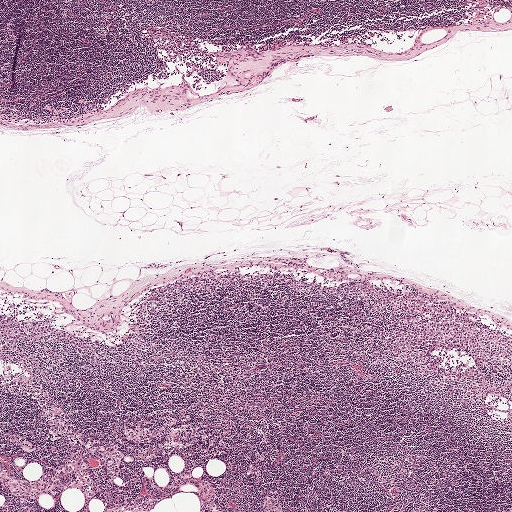
A 2.0-mm field of an H&E-stained sentinel lymph node from a breast-cancer patient (whole-slide image), shown at about 2.5×.
Two metastatic tumour regions, each outlined as a closed clockwise path in crop pixels (x, y), largest first: region 1: (276, 263), (333, 281), (407, 288), (451, 310), (511, 327), (511, 405), (438, 393), (328, 353), (312, 338), (310, 324), (350, 319), (323, 302), (199, 296), (170, 304), (143, 324), (120, 320), (131, 292), (239, 264); region 2: (0, 314), (29, 320), (64, 333), (100, 340), (109, 347), (110, 352), (85, 352), (55, 343), (0, 343).
Tumour covers about 10% of the frame.